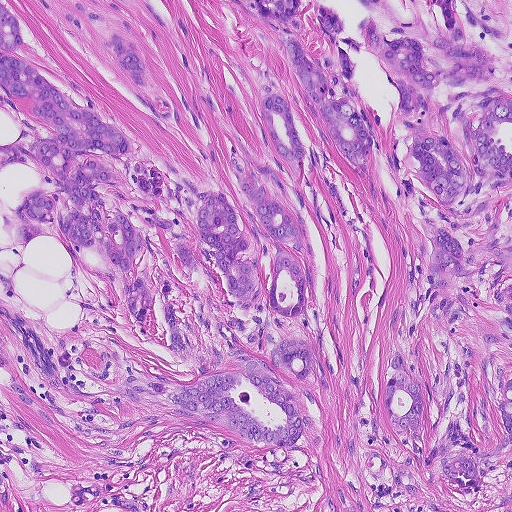
Lymph node section stained with H&E, from a whole-slide image of a breast-cancer sentinel node. Magnification about 10×, about 0.46 mm across the frame.
Outlines of four tumour regions, largest first (closed clockwise paths, crop pixels): region 1: (0, 0), (51, 86), (133, 144), (107, 156), (129, 178), (151, 160), (163, 189), (179, 182), (162, 160), (230, 196), (248, 238), (231, 138), (282, 184), (265, 180), (300, 212), (314, 265), (311, 314), (272, 324), (312, 347), (310, 380), (290, 385), (314, 424), (298, 445), (110, 396), (51, 426), (0, 382), (0, 330), (41, 401), (107, 389), (119, 358), (202, 381), (146, 342), (96, 246), (56, 219), (14, 244), (20, 199), (57, 189), (0, 167), (20, 133), (0, 104); region 2: (354, 0), (386, 0), (432, 30), (445, 18), (432, 0), (487, 0), (507, 39), (488, 38), (511, 59), (511, 511), (422, 511), (388, 480), (402, 449), (384, 379), (420, 312), (427, 263), (418, 206), (387, 156), (402, 96), (364, 34), (371, 13), (382, 36), (395, 16); region 3: (251, 0), (300, 0), (301, 36), (312, 57), (324, 56), (330, 46), (315, 27), (313, 0), (342, 20), (343, 32), (338, 37), (350, 38), (360, 44), (358, 55), (341, 42), (338, 46), (353, 64), (351, 77), (373, 135), (373, 147), (367, 159), (372, 182), (345, 159), (315, 120), (290, 107), (306, 153), (298, 162), (281, 160), (262, 124), (265, 64), (286, 94), (311, 116), (275, 38), (249, 10); region 4: (37, 0), (127, 0), (157, 89), (175, 104), (181, 89), (188, 96), (203, 114), (204, 126), (200, 136), (192, 129), (181, 109), (183, 128), (170, 120), (162, 128), (140, 103), (118, 64), (86, 33), (53, 19).
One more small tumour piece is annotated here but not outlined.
About 50% of the image area is annotated as tumour.